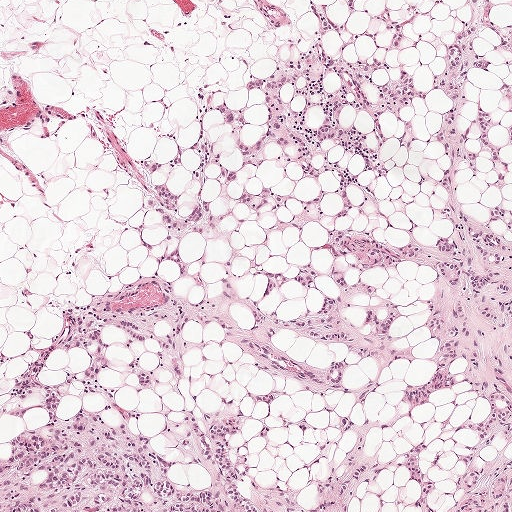
A 1-mm field of an H&E-stained sentinel lymph node from a breast-cancer patient (whole-slide image), shown at about 5×.
Question: Describe where the metastatic carcinoma lies in this crop.
Answer: Outlines of five tumour regions, largest first (closed clockwise paths, crop pixels): region 1: (468, 0), (511, 28), (511, 63), (474, 37), (458, 126), (481, 105), (510, 164), (459, 182), (471, 215), (511, 207), (511, 511), (0, 511), (13, 385), (175, 243), (178, 288), (292, 318), (318, 293), (256, 283), (324, 271), (328, 235), (449, 238), (430, 78); region 2: (308, 0), (327, 6), (333, 61), (384, 59), (370, 83), (412, 70), (426, 95), (404, 110), (415, 129), (404, 151), (394, 112), (381, 115), (381, 144), (354, 107), (340, 109), (387, 166), (364, 215), (348, 185), (341, 220), (344, 199), (330, 192), (320, 226), (296, 233), (285, 225), (319, 193), (316, 180), (282, 163), (279, 142), (244, 166), (214, 111), (220, 101), (245, 108), (241, 143), (259, 142), (269, 115), (243, 83), (314, 41); region 3: (201, 128), (222, 165), (234, 172), (250, 191), (258, 192), (266, 184), (283, 193), (287, 201), (279, 208), (263, 206), (255, 211), (240, 209), (235, 206), (235, 200), (241, 184), (225, 183), (215, 167), (208, 168), (205, 181), (198, 186), (191, 176), (194, 154), (187, 151), (200, 136); region 4: (143, 161), (159, 166), (152, 179), (158, 184), (170, 187), (177, 197), (176, 213), (182, 214), (189, 211), (198, 188), (204, 197), (213, 200), (212, 210), (197, 218), (187, 229), (174, 229), (166, 226), (162, 221), (154, 195), (141, 171); region 5: (511, 82), (511, 99), (500, 96), (499, 92), (499, 89), (506, 84), (510, 84).
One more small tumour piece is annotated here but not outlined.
About 55% of this field is tumour.